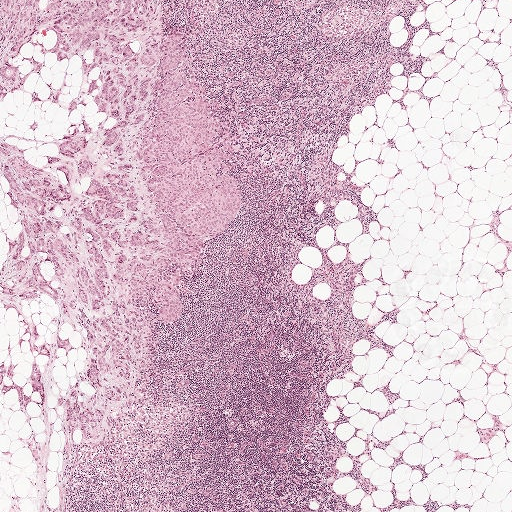
H&E-stained section of a sentinel lymph node (breast cancer), from a whole-slide image, viewed at about 2.5×: the field is about 2.0 mm across.
Question: Which parts of this field are metastatic tumour?
Answer: The outlined metastatic tumour's edge, as a closed clockwise path of 39 points: (0, 0), (170, 0), (232, 130), (240, 214), (184, 276), (142, 399), (99, 441), (54, 404), (84, 367), (74, 327), (61, 329), (77, 350), (37, 357), (44, 405), (0, 390), (0, 365), (12, 361), (3, 382), (41, 400), (30, 334), (0, 301), (4, 231), (23, 225), (0, 137), (46, 166), (46, 141), (81, 120), (70, 102), (93, 129), (116, 120), (88, 91), (100, 67), (82, 74), (91, 50), (40, 51), (54, 30), (8, 58), (46, 63), (0, 101).
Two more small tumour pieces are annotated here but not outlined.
About 25% of this field is tumour.